H&E-stained section of a sentinel lymph node (breast cancer), from a whole-slide image, viewed at about 10×: the field is about 0.46 mm across.
Image:
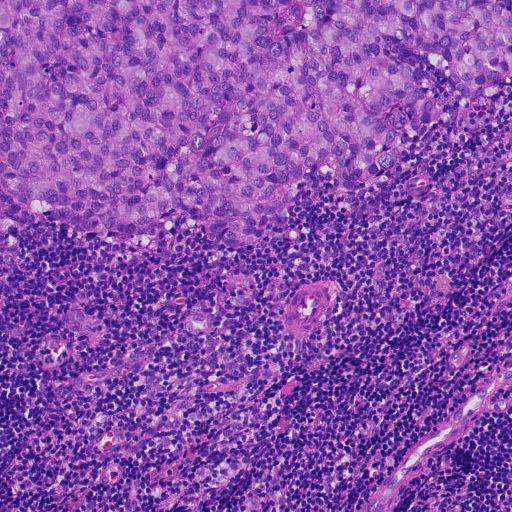
Question:
Which parts of this field are metastatic tumour?
Answer:
Metastatic tumour outline, simplified to 22 points and listed clockwise in crop pixels (x, y): (0, 0), (499, 0), (511, 13), (511, 84), (499, 83), (508, 100), (500, 110), (474, 104), (416, 63), (448, 99), (434, 139), (414, 134), (370, 194), (346, 191), (321, 167), (259, 244), (223, 244), (186, 210), (163, 234), (84, 232), (39, 212), (0, 236).
About 40% of the image area is annotated as tumour.